Question: 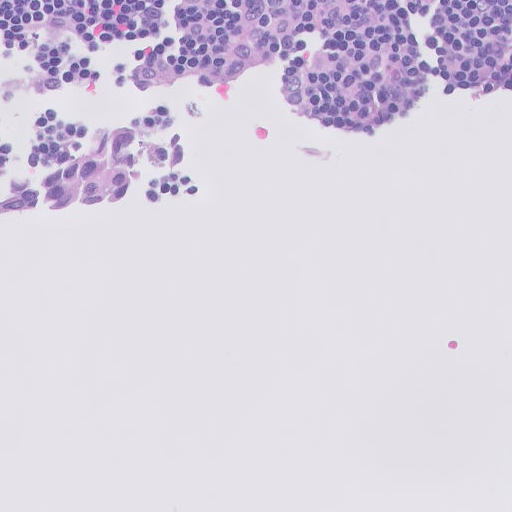
About what magnification does this crop show?

Choices:
 (A) about 10×
 (B) about 20×
 (C) about 5×
 (D) about 2.5×
 (E) about 40×

Answer: (B) about 20×
Lymph node section stained with H&E, from a whole-slide image of a breast-cancer sentinel node. Magnification about 20×, about 0.26 mm across the frame.
Tumour region outline (a closed clockwise path, crop pixels): (115, 120), (196, 122), (196, 165), (156, 172), (99, 217), (0, 227), (0, 175).
Tumour covers about 5% of the frame.